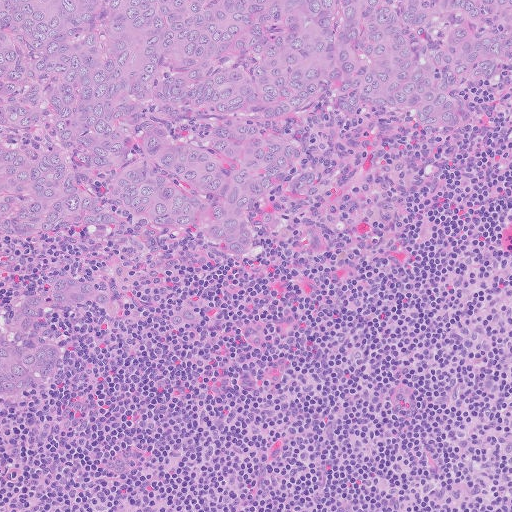
H&E-stained section of a sentinel lymph node (breast cancer), from a whole-slide image, viewed at about 10×: the field is about 0.51 mm across.
Question: Describe where the metastatic carcinoma lies in this crop.
Answer: One metastatic tumour region; its boundary, reduced to 12 corners and listed clockwise: (0, 0), (511, 0), (511, 80), (475, 91), (452, 128), (432, 133), (325, 96), (250, 285), (198, 327), (88, 326), (71, 369), (0, 407).
Tumour covers about 45% of the frame.